Image:
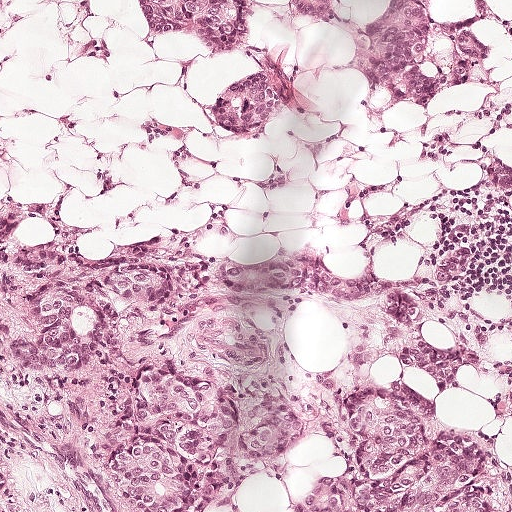
H&E-stained section of a sentinel lymph node (breast cancer), from a whole-slide image, viewed at about 10×: the field is about 0.5 mm across.
Question:
Does this lymph node field contain metastatic tumour?
Answer:
Yes.
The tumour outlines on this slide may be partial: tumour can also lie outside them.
Metastatic tumour outline, simplified to 11 points and listed clockwise in crop pixels (x, y): (112, 0), (501, 0), (511, 511), (0, 511), (0, 180), (48, 209), (155, 236), (224, 241), (235, 220), (208, 113), (112, 75).
About 85% of the image area is annotated as tumour.